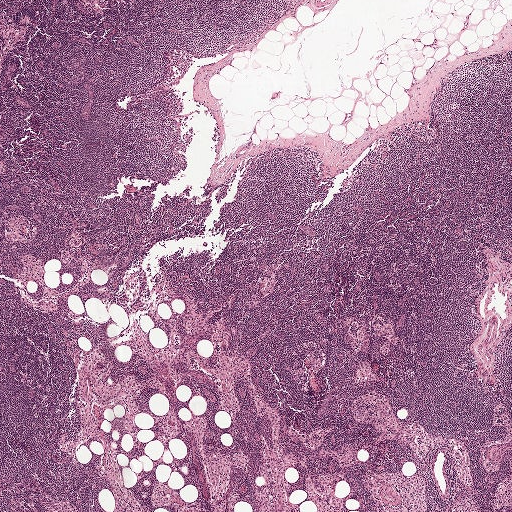
This is a crop of a whole-slide image: an H&E-stained breast-cancer sentinel lymph node section at roughly 2.5× magnification (the crop spans about 2.0 mm).